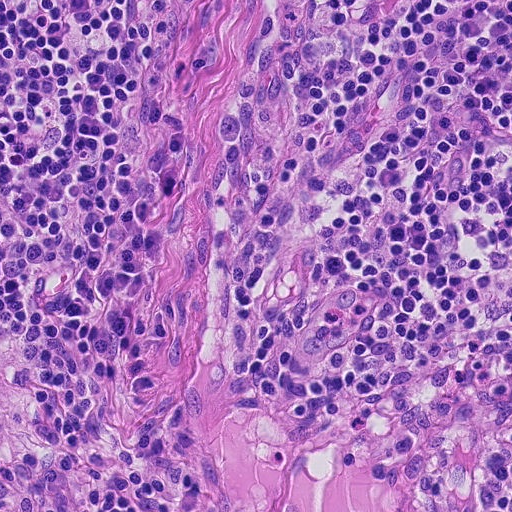
H&E-stained section of a sentinel lymph node (breast cancer), from a whole-slide image, viewed at about 20×: the field is about 0.23 mm across.
Question: Is any metastatic breast cancer visible in this crop?
Answer: No: no metastatic tumour is outlined anywhere in this field.